Question: 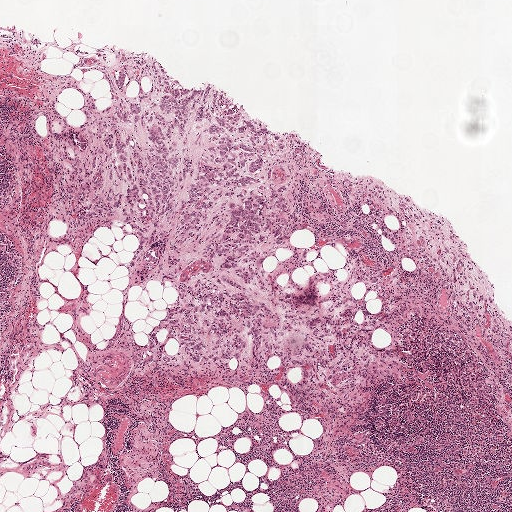
Lymph node section stained with H&E, from a whole-slide image of a breast-cancer sentinel node. Magnification about 2.5×, about 2.0 mm across the frame.
Roughly what share of this field is metastatic tumour?

Choices:
 (A) about 25% to 45%
 (B) none: no tumour is outlined
 (C) about 10% to 20%
 (D) about 50% or more
 (E) about 5% or less

Answer: (A) about 25% to 45%
About 25% of the field is tumour.
Boundaries of three metastatic tumour regions, simplified and listed clockwise, largest first: region 1: (151, 72), (189, 106), (221, 100), (244, 129), (277, 144), (303, 233), (353, 260), (383, 291), (386, 327), (370, 376), (318, 386), (267, 366), (226, 382), (171, 380), (160, 371), (155, 351), (186, 323), (186, 308), (144, 284), (146, 245), (131, 233), (110, 159), (120, 118), (111, 83); region 2: (382, 184), (388, 186), (426, 216), (453, 231), (473, 252), (491, 281), (502, 314), (511, 326), (511, 362), (474, 320), (441, 257), (390, 218), (382, 202); region 3: (107, 126), (116, 127), (108, 158), (128, 205), (128, 215), (112, 226), (86, 228), (82, 223), (78, 189), (65, 161), (64, 154), (69, 148).